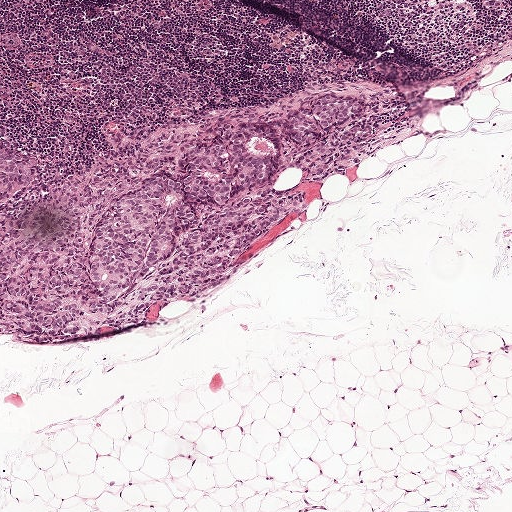
Lymph node section stained with H&E, from a whole-slide image of a breast-cancer sentinel node. Magnification about 5×, about 1 mm across the frame.
Question: Show where the tumour is in this image.
Answer: Tumour region outline (a closed clockwise path, crop pixels): (361, 100), (374, 136), (315, 182), (275, 174), (272, 188), (305, 208), (179, 304), (2, 334), (0, 141), (39, 164), (6, 204), (22, 215), (74, 175), (176, 163), (221, 124), (271, 126), (283, 166), (305, 149), (287, 128), (294, 104).
About 20% of the image area is annotated as tumour.